Image:
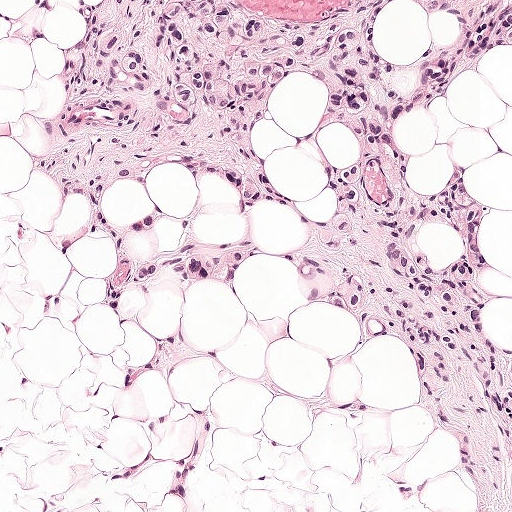
A 0.5-mm field of an H&E-stained sentinel lymph node from a breast-cancer patient (whole-slide image), shown at about 10×.
Question:
Trace the edge of each tumour region in this crop, as (x, y) pixel points.
Answer:
Metastatic tumour outline, simplified to 23 points and listed clockwise in crop pixels (x, y): (511, 0), (511, 50), (418, 98), (400, 150), (415, 183), (457, 167), (511, 205), (509, 216), (478, 232), (476, 243), (480, 308), (511, 348), (511, 463), (490, 478), (380, 324), (318, 304), (268, 258), (103, 302), (104, 226), (74, 178), (32, 167), (26, 140), (79, 5).
About 50% of this field is tumour.